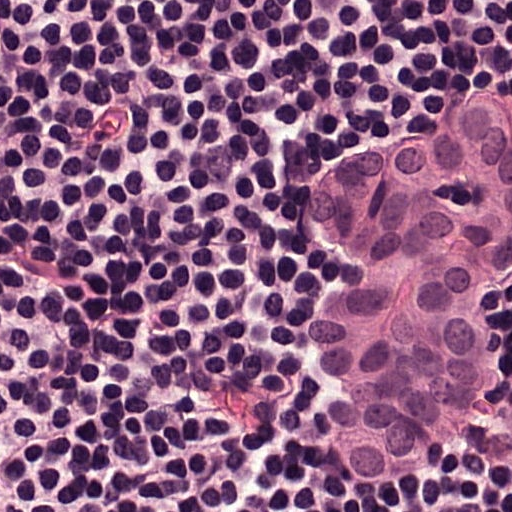
H&E-stained section of a sentinel lymph node (breast cancer), from a whole-slide image, viewed at about 40×: the field is about 0.12 mm across.
The outlined metastatic tumour's edge, as a closed clockwise path of 13 points: (482, 92), (511, 114), (511, 279), (481, 312), (481, 409), (469, 453), (410, 491), (369, 494), (332, 471), (306, 385), (319, 291), (297, 235), (344, 154).
Tumour covers about 25% of the frame.